Image:
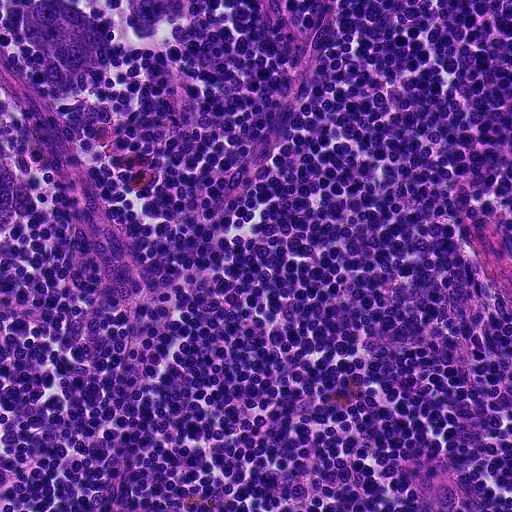
This is a crop of a whole-slide image: an H&E-stained breast-cancer sentinel lymph node section at roughly 20× magnification (the crop spans about 0.23 mm).
Question:
Trace the edge of each tumour region in this crop, as (x, y) pixel points.
Answer:
Outlines of three tumour regions, largest first (closed clockwise paths, crop pixels): region 1: (17, 0), (72, 0), (100, 24), (113, 47), (108, 75), (84, 93), (52, 88), (35, 66); region 2: (0, 104), (14, 113), (15, 140), (15, 195), (0, 233); region 3: (110, 0), (186, 0), (172, 12), (157, 27), (132, 19).
The annotated tumour makes up about 5% of the crop.